Image:
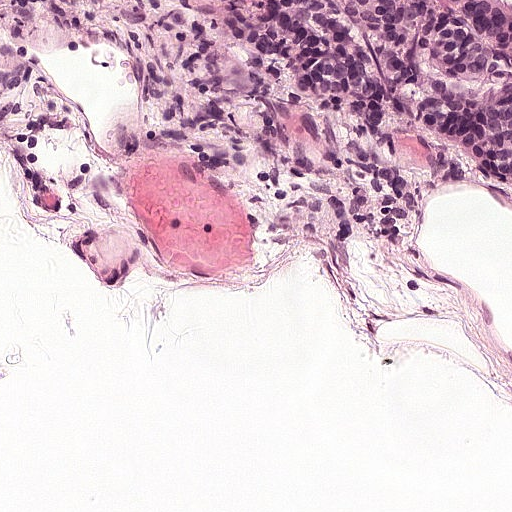
Lymph node section stained with H&E, from a whole-slide image of a breast-cancer sentinel node. Magnification about 20×, about 0.25 mm across the frame.
Question:
Show where the tumour is in this image.
Answer:
Outlines of two tumour regions, largest first (closed clockwise paths, crop pixels): region 1: (166, 0), (511, 0), (511, 188), (326, 98), (205, 14); region 2: (0, 0), (62, 0), (32, 14), (2, 14).
About 15% of this field is tumour.